Lymph node section stained with H&E, from a whole-slide image of a breast-cancer sentinel node. Magnification about 20×, about 0.23 mm across the frame.
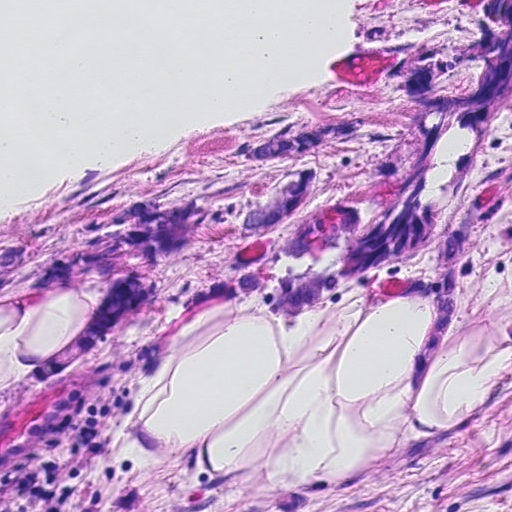
This field holds annotated metastatic tumour.
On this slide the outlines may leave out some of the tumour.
The outlined metastatic tumour's edge, as a closed clockwise path of 9 points: (511, 0), (511, 511), (0, 511), (0, 212), (304, 96), (334, 78), (352, 47), (351, 12), (374, 2).
The annotated tumour makes up about 80% of the crop.